Question: 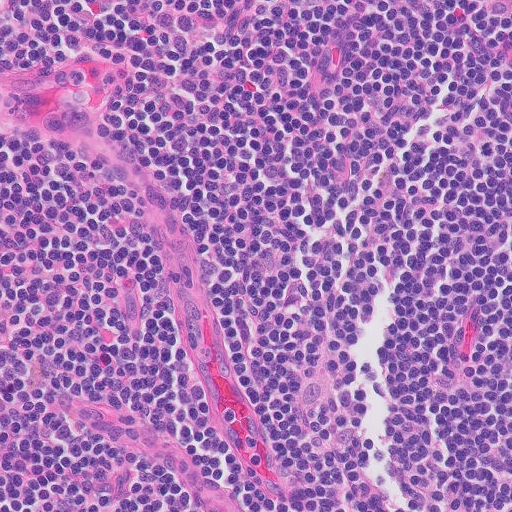
Which magnification is this H&E lymph node field most likely shown at?

Choices:
 (A) about 2.5×
 (B) about 5×
 (C) about 10×
 (D) about 20×
 (E) about 40×

Answer: (D) about 20×
A 0.26-mm field of an H&E-stained sentinel lymph node from a breast-cancer patient (whole-slide image), shown at about 20×.